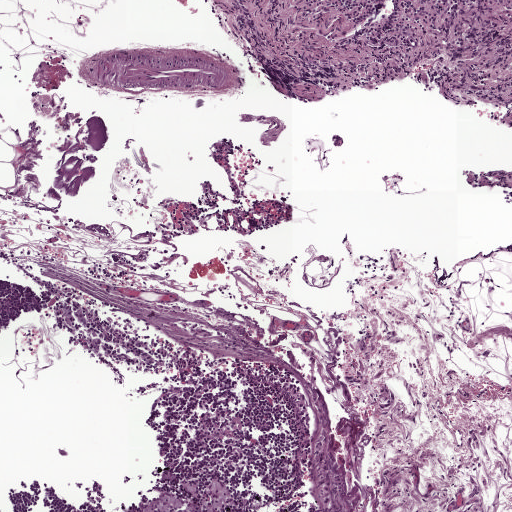
H&E-stained section of a sentinel lymph node (breast cancer), from a whole-slide image, viewed at about 5×: the field is about 1 mm across.
Four metastatic tumour regions, each outlined as a closed clockwise path in crop pixels (x, y), largest first: region 1: (203, 473), (216, 475), (235, 494), (237, 506), (236, 511), (108, 511), (172, 489); region 2: (70, 305), (75, 310), (81, 310), (85, 320), (84, 324), (77, 324), (77, 327), (70, 328), (64, 320), (63, 307); region 3: (192, 324), (210, 326), (219, 333), (209, 339), (187, 334); region 4: (86, 337), (102, 338), (104, 342), (99, 351), (92, 348), (90, 346).
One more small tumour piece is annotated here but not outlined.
Under 5% of the image area is annotated as tumour.